Question: 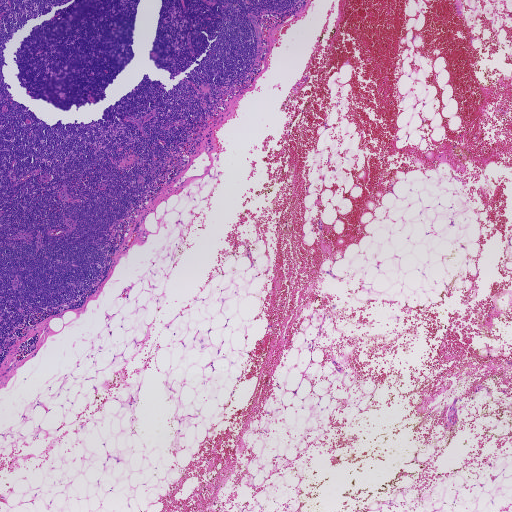
About what magnification does this crop show?

Choices:
 (A) about 5×
 (B) about 40×
 (C) about 10×
 (D) about 20×
 (E) about 2.5×

Answer: (E) about 2.5×
This is a crop of a whole-slide image: an H&E-stained breast-cancer sentinel lymph node section at roughly 2.5× magnification (the crop spans about 1.9 mm).